Image:
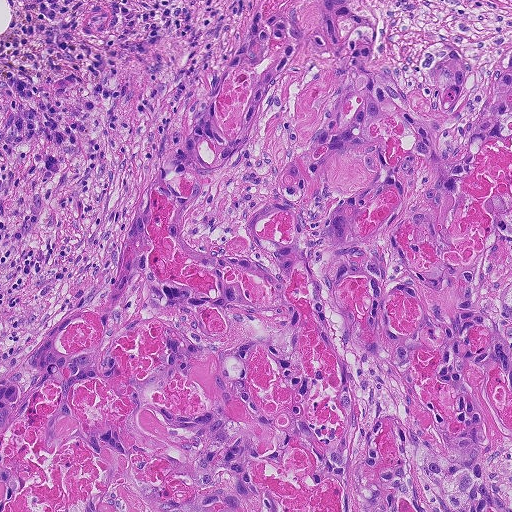
A 0.46-mm field of an H&E-stained sentinel lymph node from a breast-cancer patient (whole-slide image), shown at about 10×.
Question:
Which parts of this field are metastatic tumour?
Answer:
One metastatic tumour region; its boundary, reduced to 15 corners and listed clockwise: (253, 0), (345, 0), (358, 16), (378, 16), (405, 66), (448, 38), (475, 71), (499, 66), (510, 44), (511, 511), (0, 511), (0, 378), (102, 282), (138, 196), (246, 34).
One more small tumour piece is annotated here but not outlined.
About 75% of the image area is annotated as tumour.